Question: 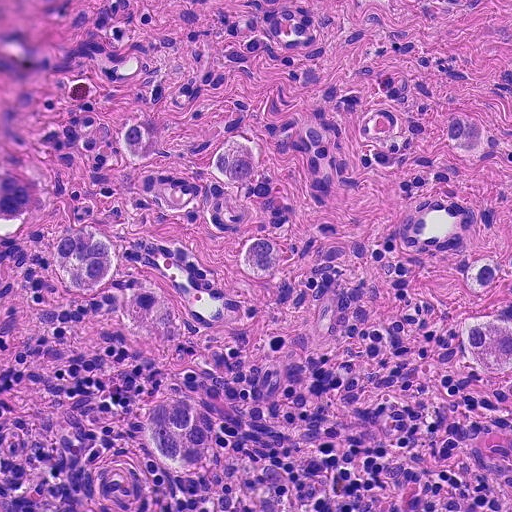
H&E-stained section of a sentinel lymph node (breast cancer), from a whole-slide image, viewed at about 20×: the field is about 0.23 mm across.
About how much of this crop is taken up by metastatic carcinoma?

Choices:
 (A) none: no tumour is outlined
 (B) about 25% to 45%
 (C) about 10% to 20%
 (D) about 5% or less
 (E) about 50% or more

Answer: (D) about 5% or less
Boundaries of three metastatic tumour regions, simplified and listed clockwise, largest first: region 1: (67, 232), (92, 232), (115, 246), (118, 272), (144, 280), (166, 297), (173, 322), (148, 330), (124, 316), (112, 289), (86, 300), (62, 288), (50, 264), (52, 254); region 2: (180, 398), (202, 412), (219, 432), (218, 458), (196, 476), (172, 473), (154, 449), (146, 424), (155, 401); region 3: (497, 317), (511, 325), (511, 376), (508, 380), (484, 375), (465, 357), (453, 330), (458, 324), (472, 318).
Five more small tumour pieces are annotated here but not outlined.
About 5% of the field is tumour.